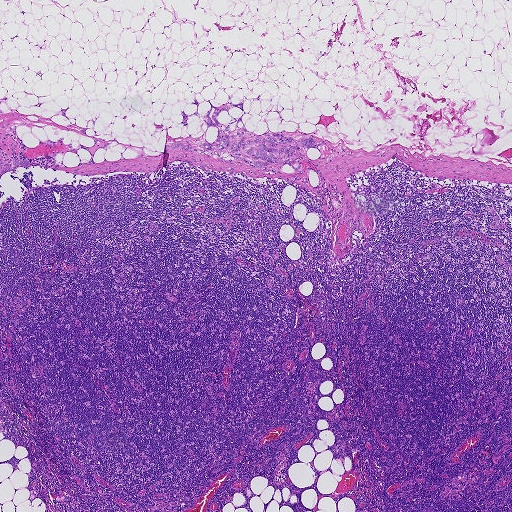
Lymph node section stained with H&E, from a whole-slide image of a breast-cancer sentinel node. Magnification about 2.5×, about 1.9 mm across the frame.
Question: Is any metastatic breast cancer visible in this crop?
Answer: Yes.
Boundaries of four metastatic tumour regions, simplified and listed clockwise, largest first: region 1: (230, 100), (233, 107), (217, 117), (221, 129), (234, 118), (237, 120), (244, 111), (246, 113), (236, 125), (240, 128), (244, 125), (244, 140), (277, 133), (297, 140), (311, 137), (316, 140), (316, 148), (301, 148), (300, 153), (305, 157), (297, 151), (289, 158), (299, 159), (301, 167), (297, 170), (288, 164), (274, 163), (258, 170), (250, 162), (227, 153), (204, 150), (205, 139), (210, 143), (218, 136), (217, 128), (207, 128), (203, 120), (210, 103), (213, 122), (215, 109); region 2: (0, 150), (3, 150), (5, 151), (4, 153), (1, 156), (1, 158), (3, 159), (6, 158), (8, 159), (3, 165), (11, 164), (14, 160), (17, 159), (23, 160), (26, 159), (28, 160), (29, 162), (29, 165), (28, 167), (25, 168), (22, 166), (20, 167), (15, 170), (14, 173), (12, 170), (2, 174), (0, 173); region 3: (177, 141), (188, 145), (197, 150), (193, 152), (189, 152), (188, 151), (188, 149), (185, 150), (182, 150), (179, 148), (177, 150), (166, 148), (169, 147), (174, 142); region 4: (47, 139), (52, 141), (56, 142), (58, 141), (59, 139), (62, 141), (63, 143), (55, 147), (51, 147), (41, 144), (41, 140), (43, 140).
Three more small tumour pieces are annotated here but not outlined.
Tumour covers under 5% of the frame.